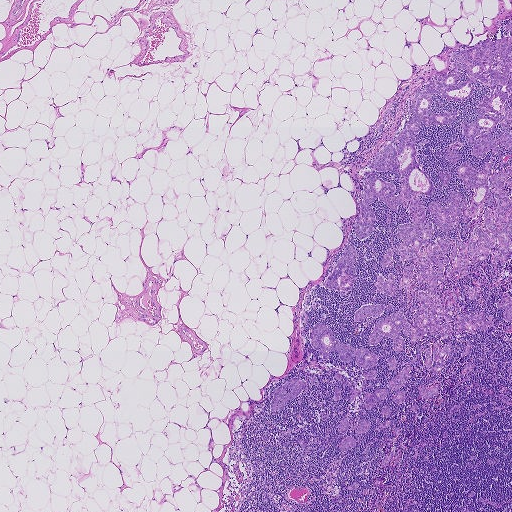
H&E-stained section of a sentinel lymph node (breast cancer), from a whole-slide image, viewed at about 2.5×: the field is about 1.9 mm across.
Boundaries of eight metastatic tumour regions, simplified and listed clockwise, largest first: region 1: (318, 322), (325, 324), (332, 336), (342, 344), (350, 346), (354, 349), (364, 348), (378, 355), (376, 360), (378, 362), (375, 366), (365, 368), (358, 365), (354, 356), (349, 362), (344, 362), (338, 353), (333, 351), (328, 352), (327, 357), (320, 355), (309, 341), (312, 327); region 2: (351, 242), (355, 252), (354, 263), (356, 270), (353, 285), (344, 296), (340, 296), (338, 293), (340, 290), (325, 288), (323, 285), (325, 281), (345, 247); region 3: (295, 378), (305, 382), (306, 387), (287, 402), (282, 410), (271, 410), (270, 402), (275, 390), (284, 384), (288, 380); region 4: (435, 343), (437, 343), (440, 348), (442, 350), (444, 345), (446, 344), (449, 344), (450, 349), (448, 354), (443, 356), (444, 365), (439, 374), (434, 369), (429, 371), (429, 368), (434, 367), (437, 362), (432, 359), (429, 367), (427, 368), (425, 366), (424, 360), (426, 358), (425, 352), (428, 348), (430, 350), (431, 355); region 5: (380, 273), (387, 280), (388, 274), (393, 273), (396, 287), (394, 296), (378, 294), (375, 288), (372, 293), (377, 274); region 6: (379, 303), (383, 304), (384, 308), (378, 317), (367, 317), (362, 322), (358, 322), (354, 316), (354, 312), (364, 305); region 7: (409, 366), (411, 367), (409, 372), (410, 375), (400, 387), (395, 389), (390, 389), (388, 387), (388, 382), (404, 368); region 8: (505, 295), (508, 296), (511, 299), (511, 320), (506, 320), (503, 318), (502, 316), (504, 311), (504, 308), (501, 309), (498, 309), (497, 307), (497, 304), (500, 299).
One more annotated tumour region covers about 10% of the frame and lies mostly in its top right.
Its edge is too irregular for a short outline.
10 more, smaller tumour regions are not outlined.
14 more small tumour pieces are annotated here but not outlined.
About 10% of the image area is annotated as tumour.